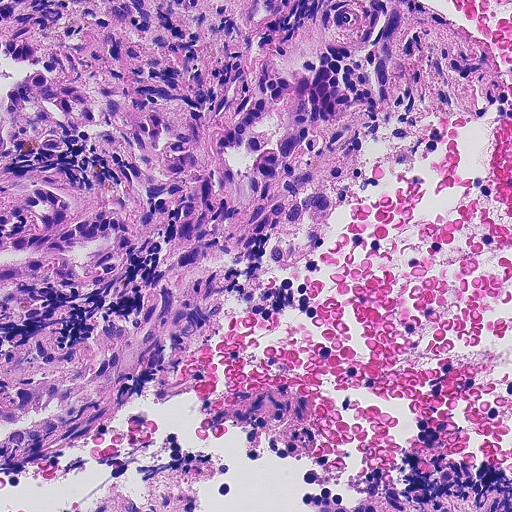
H&E-stained section of a sentinel lymph node (breast cancer), from a whole-slide image, viewed at about 20×: the field is about 0.23 mm across.
Metastatic tumour outline, simplified to 23 points and listed clockwise in crop pixels (x, y): (0, 0), (70, 12), (290, 0), (274, 25), (292, 40), (348, 2), (403, 14), (394, 113), (352, 65), (372, 126), (311, 246), (231, 286), (92, 438), (0, 471), (0, 392), (13, 388), (0, 359), (64, 315), (68, 347), (127, 318), (162, 234), (104, 282), (0, 283).
About 45% of the image area is annotated as tumour.